Question: 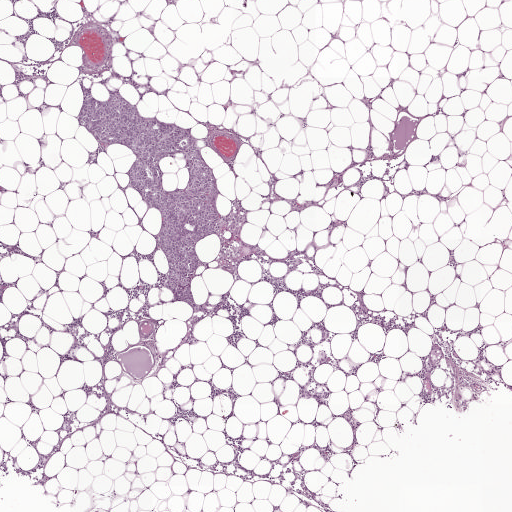
H&E-stained section of a sentinel lymph node (breast cancer), from a whole-slide image, viewed at about 2.5×: the field is about 2.0 mm across.
Estimate the proportion of this field that is metastatic tumour.

Choices:
 (A) about 5% or less
 (B) about 50% or more
 (C) none: no tumour is outlined
 (D) about 25% to 45%
 (E) about 10% to 20%

Answer: (A) about 5% or less
About 5% of the field is tumour.
Tumour region outline (a closed clockwise path, crop pixels): (111, 90), (119, 90), (145, 116), (191, 132), (194, 144), (160, 159), (163, 189), (186, 186), (184, 155), (191, 146), (215, 179), (217, 214), (223, 218), (237, 206), (245, 211), (235, 232), (217, 221), (215, 234), (197, 240), (196, 252), (203, 262), (192, 283), (193, 306), (176, 302), (167, 288), (170, 276), (158, 242), (163, 223), (159, 209), (146, 203), (129, 180), (135, 153), (122, 145), (101, 149), (76, 123), (85, 95), (91, 91), (102, 101).